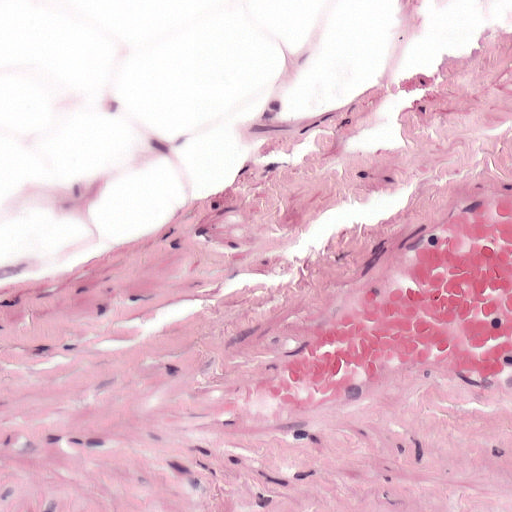
H&E-stained section of a sentinel lymph node (breast cancer), from a whole-slide image, viewed at about 20×: the field is about 0.25 mm across.